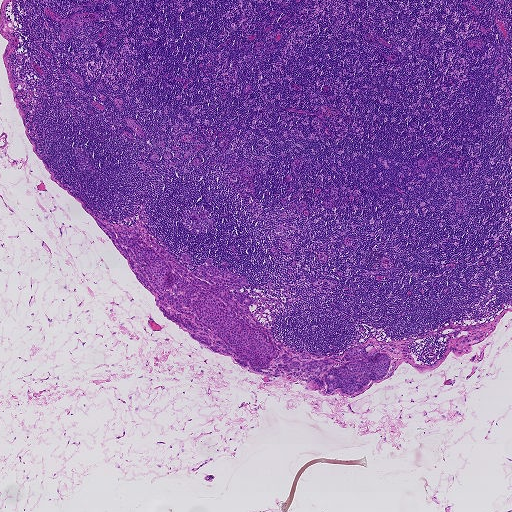
H&E-stained section of a sentinel lymph node (breast cancer), from a whole-slide image, viewed at about 2.5×: the field is about 1.9 mm across.
Question: Outline the metastatic carcinoma in this image, as closed paths of (x, y) pixel coordinates.
Answer: Metastatic tumour outline, simplified to 24 points and listed clockwise in crop pixels (x, y): (82, 205), (140, 226), (181, 264), (189, 271), (210, 257), (222, 269), (227, 261), (223, 269), (249, 282), (242, 286), (254, 302), (250, 311), (291, 349), (332, 358), (373, 344), (391, 360), (387, 374), (349, 396), (339, 388), (326, 393), (304, 377), (243, 369), (204, 348), (166, 318).
The annotated tumour makes up about 5% of the crop.

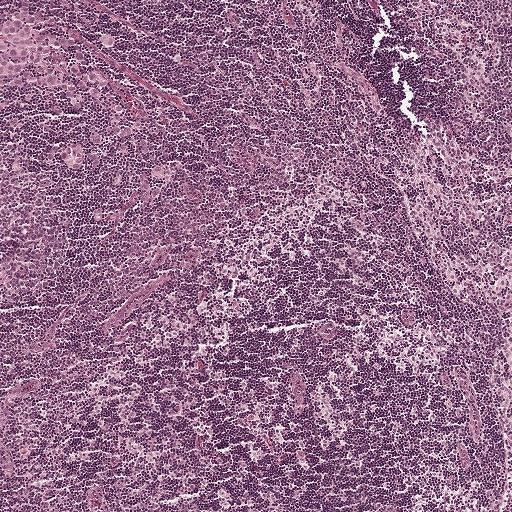
This is a crop of a whole-slide image: an H&E-stained breast-cancer sentinel lymph node section at roughly 5× magnification (the crop spans about 1 mm).
Question: Outline the metastatic carcinoma in this image, as closed paths of (x, y) pixel coordinates.
Answer: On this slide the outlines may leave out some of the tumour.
The outlined metastatic tumour's edge, as a closed clockwise path of 24 points: (18, 7), (80, 42), (85, 74), (102, 86), (103, 104), (122, 116), (122, 133), (148, 161), (140, 167), (127, 155), (120, 165), (102, 152), (96, 174), (83, 167), (77, 178), (63, 177), (57, 157), (83, 148), (103, 124), (92, 107), (73, 118), (41, 93), (0, 124), (0, 14).
The annotated tumour makes up about 5% of the crop.

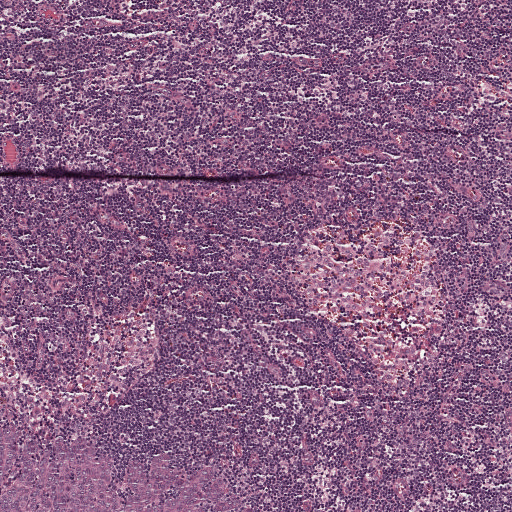
Lymph node section stained with H&E, from a whole-slide image of a breast-cancer sentinel node. Magnification about 5×, about 1 mm across the frame.
Question: Outline the metastatic carcinoma in this image, as closed paths of (x, y) pixel coordinates.
Answer: One metastatic tumour region; its boundary, reduced to 12 corners and listed clockwise: (0, 418), (44, 442), (56, 437), (92, 438), (112, 453), (116, 476), (133, 459), (170, 452), (181, 468), (212, 465), (255, 511), (0, 511).
About 5% of this field is tumour.

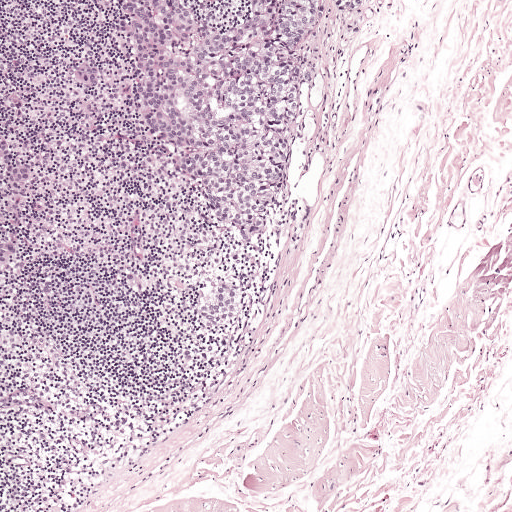
H&E-stained section of a sentinel lymph node (breast cancer), from a whole-slide image, viewed at about 5×: the field is about 1 mm across.
Question: Outline the metastatic carcinoma in this image, as closed paths of (x, y) pixel coordinates.
Answer: Seven metastatic tumour regions, each outlined as a closed clockwise path in crop pixels (x, y), largest first: region 1: (119, 0), (192, 0), (215, 30), (235, 32), (251, 20), (254, 0), (324, 6), (306, 54), (316, 74), (300, 84), (296, 170), (244, 264), (240, 244), (214, 223), (135, 118), (130, 68), (88, 89), (70, 77), (68, 65), (88, 55), (107, 73), (127, 62), (127, 38), (104, 30); region 2: (0, 134), (3, 135), (10, 144), (10, 162), (32, 162), (36, 167), (36, 175), (31, 195), (7, 193), (11, 220), (15, 233), (25, 242), (25, 255), (22, 266), (12, 272), (0, 275), (0, 241), (11, 233), (4, 190), (0, 192), (0, 187), (4, 188), (6, 165), (0, 163); region 3: (232, 280), (243, 297), (243, 311), (238, 322), (230, 330), (219, 334), (205, 332), (196, 324), (192, 314), (193, 300), (209, 282); region 4: (125, 269), (139, 269), (152, 278), (151, 291), (140, 292), (127, 291), (119, 280); region 5: (335, 0), (362, 0), (359, 6), (351, 11), (336, 6); region 6: (24, 99), (24, 113), (20, 117), (15, 117), (16, 101); region 7: (347, 23), (355, 25), (362, 29), (355, 34), (345, 30).
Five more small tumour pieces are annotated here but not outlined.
About 15% of this field is tumour.